A 0.46-mm field of an H&E-stained sentinel lymph node from a breast-cancer patient (whole-slide image), shown at about 10×.
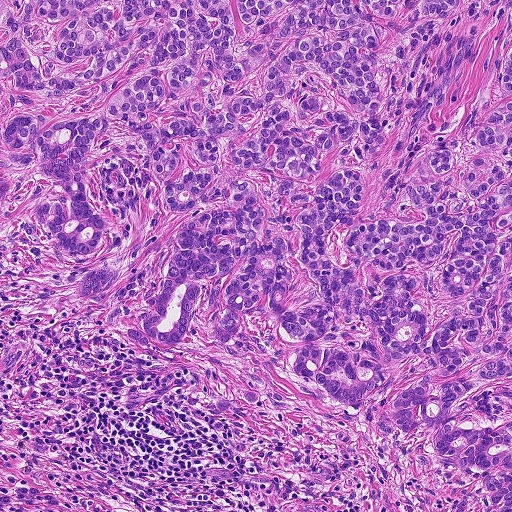
Question: Describe where the metastatic carcinoma lies in this crop.
Answer: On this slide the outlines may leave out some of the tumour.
Tumour region outline (a closed clockwise path, crop pixels): (0, 0), (511, 0), (511, 511), (447, 511), (438, 474), (312, 395), (245, 333), (228, 352), (199, 328), (184, 349), (131, 350), (97, 309), (70, 298), (64, 258), (28, 202), (6, 215).
About 75% of the image area is annotated as tumour.